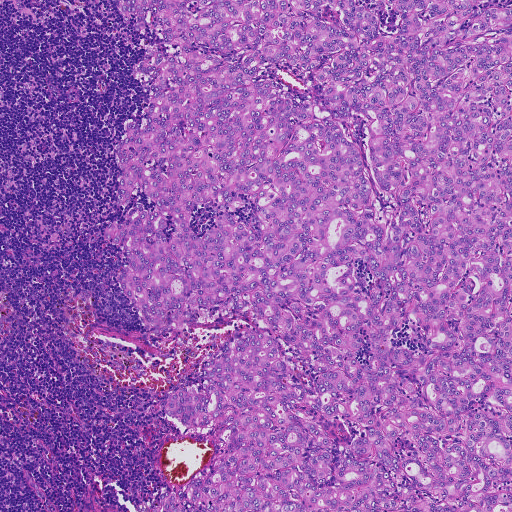
Lymph node section stained with H&E, from a whole-slide image of a breast-cancer sentinel node. Magnification about 5×, about 0.93 mm across the frame.
Metastatic tumour outline, simplified to 22 points and listed clockwise in crop pixels (x, y): (511, 0), (511, 511), (138, 511), (212, 468), (230, 434), (184, 426), (167, 396), (199, 384), (208, 353), (265, 323), (144, 330), (118, 283), (122, 252), (88, 238), (154, 205), (141, 188), (117, 201), (114, 149), (152, 100), (140, 62), (170, 49), (116, 4).
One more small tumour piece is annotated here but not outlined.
The annotated tumour makes up about 70% of the crop.